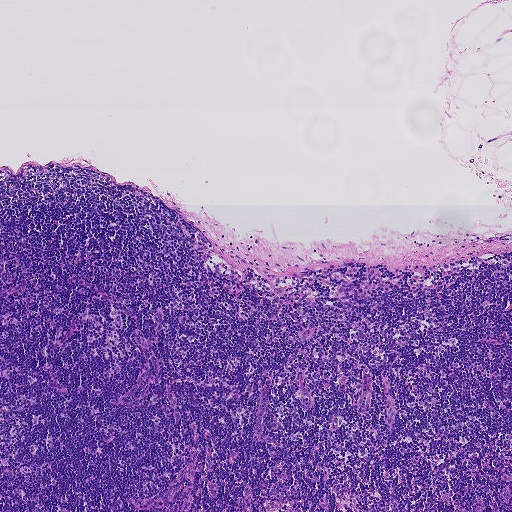
A 0.93-mm field of an H&E-stained sentinel lymph node from a breast-cancer patient (whole-slide image), shown at about 5×.